Question: 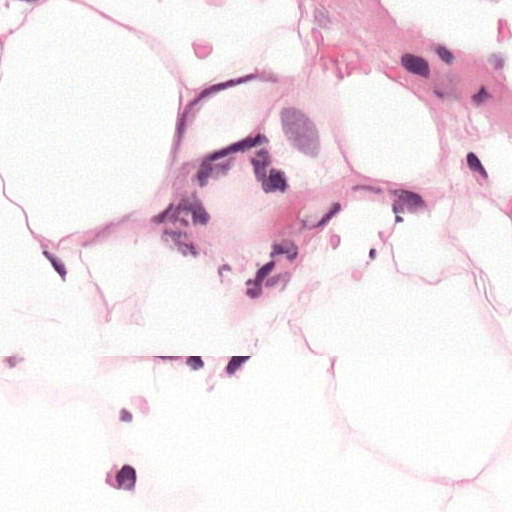
At roughly what magnification is this field shown?

Choices:
 (A) about 2.5×
 (B) about 5×
 (C) about 10×
 (D) about 40×
 (E) about 20×

Answer: (D) about 40×
This is a crop of a whole-slide image: an H&E-stained breast-cancer sentinel lymph node section at roughly 40× magnification (the crop spans about 0.12 mm).
Metastatic tumour outline, simplified to 5 points and listed clockwise in crop pixels (x, y): (305, 72), (352, 86), (369, 174), (285, 195), (252, 115).
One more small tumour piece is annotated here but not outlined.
The annotated tumour makes up about 5% of the crop.